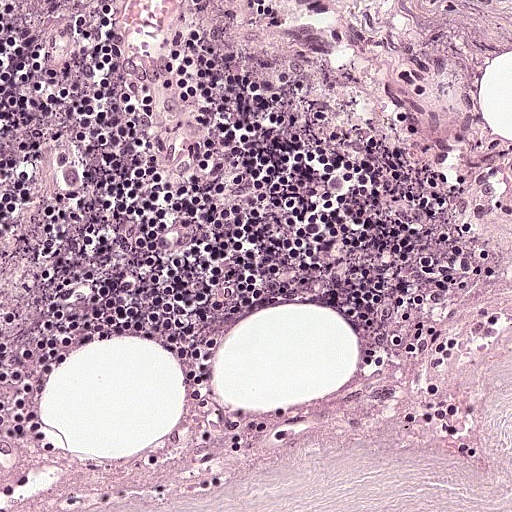
H&E-stained section of a sentinel lymph node (breast cancer), from a whole-slide image, viewed at about 20×: the field is about 0.25 mm across.
Question: Does this lymph node field contain metastatic tumour?
Answer: No: no metastatic tumour is outlined anywhere in this field.